Question: 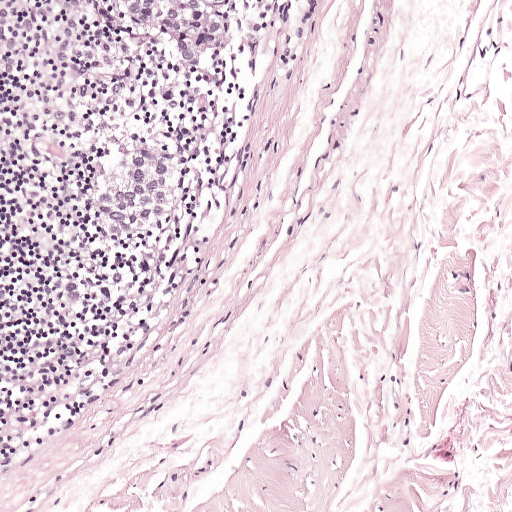
H&E-stained section of a sentinel lymph node (breast cancer), from a whole-slide image, viewed at about 10×: the field is about 0.5 mm across.
Roughly what share of this field is metastatic tumour?

Choices:
 (A) about 5% or less
 (B) none: no tumour is outlined
 (C) about 10% to 20%
 (D) about 50% or more
 (E) about 25% to 45%

Answer: (A) about 5% or less
Boundaries of two metastatic tumour regions, simplified and listed clockwise, largest first: region 1: (162, 142), (173, 154), (182, 175), (184, 202), (174, 226), (156, 242), (134, 250), (107, 245), (90, 229), (80, 208), (83, 182), (114, 145); region 2: (105, 0), (239, 0), (222, 23), (211, 48), (203, 96), (185, 110), (170, 92), (178, 69), (146, 35), (124, 27).
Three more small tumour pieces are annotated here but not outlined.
About 5% of the field is tumour.